Image:
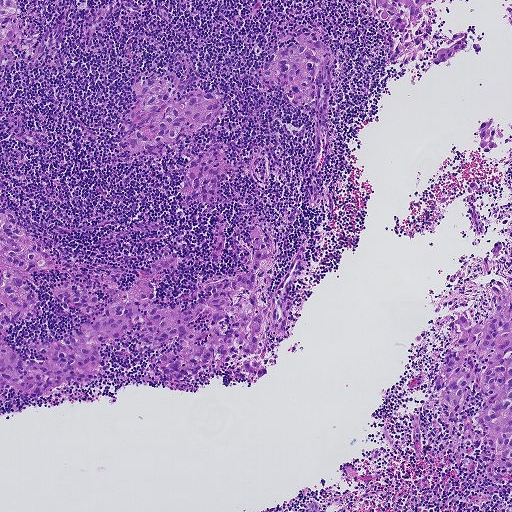
A 0.93-mm field of an H&E-stained sentinel lymph node from a breast-cancer patient (whole-slide image), shown at about 5×.
Question:
Is there metastatic carcinoma in this field?
Answer:
Yes.
Boundaries of eight metastatic tumour regions, simplified and listed clockwise, largest first: region 1: (0, 205), (56, 267), (24, 280), (38, 298), (2, 333), (21, 357), (48, 360), (28, 348), (102, 312), (64, 309), (57, 284), (106, 302), (175, 252), (154, 276), (154, 299), (182, 310), (208, 295), (204, 282), (250, 270), (246, 234), (258, 227), (274, 250), (232, 301), (261, 288), (258, 302), (282, 301), (281, 338), (263, 321), (262, 376), (233, 344), (194, 374), (165, 374), (157, 355), (178, 339), (140, 343), (142, 319), (103, 340), (95, 378), (45, 395), (0, 388); region 2: (505, 298), (511, 301), (511, 459), (498, 456), (490, 433), (479, 421), (479, 413), (497, 395), (481, 393), (477, 377), (462, 407), (455, 410), (443, 398), (444, 389), (436, 393), (435, 377), (447, 348), (461, 331), (458, 324), (447, 325), (464, 310), (470, 322), (486, 320), (498, 300); region 3: (164, 79), (183, 83), (184, 87), (174, 100), (206, 93), (220, 100), (219, 114), (208, 125), (166, 146), (154, 155), (140, 151), (132, 153), (128, 147), (128, 131), (133, 123), (129, 116), (137, 94), (134, 87), (141, 84); region 4: (302, 32), (316, 35), (332, 51), (333, 59), (326, 111), (327, 126), (319, 157), (314, 145), (313, 98), (301, 108), (293, 105), (277, 80), (266, 85), (260, 81), (265, 59), (283, 45), (298, 43), (297, 37); region 5: (372, 0), (429, 0), (421, 6), (428, 20), (425, 43), (430, 49), (437, 48), (455, 33), (462, 32), (480, 45), (480, 53), (473, 50), (470, 43), (466, 50), (460, 54), (438, 64), (433, 60), (433, 52), (410, 52), (388, 64), (389, 56), (400, 35), (381, 21); region 6: (214, 145), (221, 149), (231, 170), (221, 182), (217, 197), (213, 203), (206, 203), (192, 196), (185, 199), (179, 194), (187, 164), (192, 158); region 7: (0, 0), (18, 0), (17, 4), (22, 10), (19, 17), (12, 20), (19, 27), (20, 34), (16, 41), (8, 42), (6, 50), (11, 56), (12, 64), (5, 67), (0, 67); region 8: (492, 118), (502, 129), (508, 129), (511, 120), (511, 130), (503, 132), (496, 149), (488, 153), (481, 152), (478, 144), (479, 126).
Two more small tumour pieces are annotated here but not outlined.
Tumour covers about 15% of the frame.